Image:
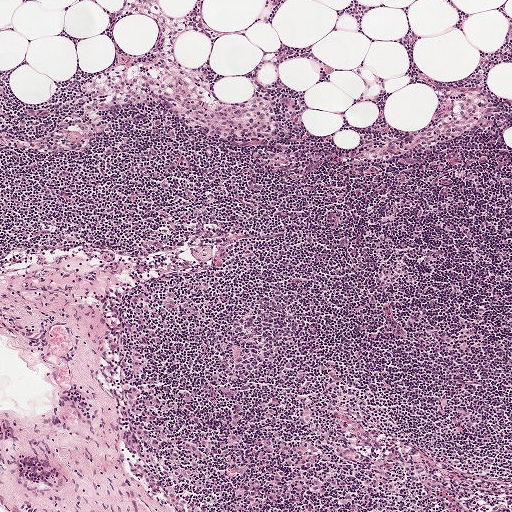
A 1-mm field of an H&E-stained sentinel lymph node from a breast-cancer patient (whole-slide image), shown at about 5×.
Question:
Is there metastatic carcinoma in this field?
Answer:
No: no metastatic tumour is outlined anywhere in this field.